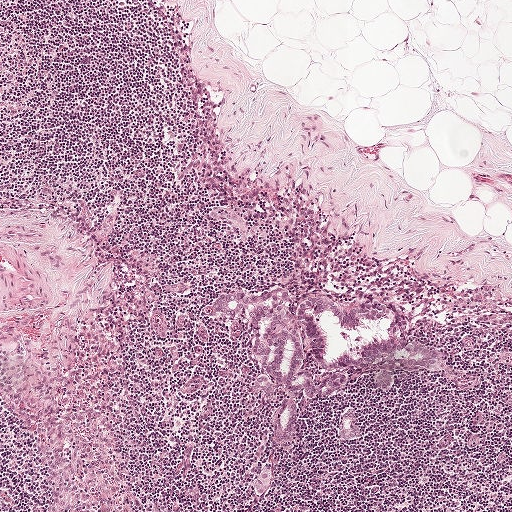
H&E-stained section of a sentinel lymph node (breast cancer), from a whole-slide image, viewed at about 5×: the field is about 1 mm across.
Question: Is any metastatic breast cancer visible in this crop?
Answer: Yes.
Boundaries of three metastatic tumour regions, simplified and listed clockwise, largest first: region 1: (278, 288), (303, 300), (326, 295), (350, 310), (367, 298), (397, 300), (411, 314), (411, 339), (440, 349), (444, 368), (403, 370), (384, 394), (371, 369), (334, 399), (301, 398), (291, 445), (278, 444), (275, 405), (252, 385), (258, 365), (247, 327), (217, 315), (212, 300), (225, 291); region 2: (352, 407), (354, 409), (361, 433), (358, 438), (346, 439), (336, 436), (337, 424), (344, 409); region 3: (263, 467), (272, 468), (274, 477), (269, 490), (260, 497), (254, 496), (252, 488), (259, 470).
About 5% of the image area is annotated as tumour.